Image:
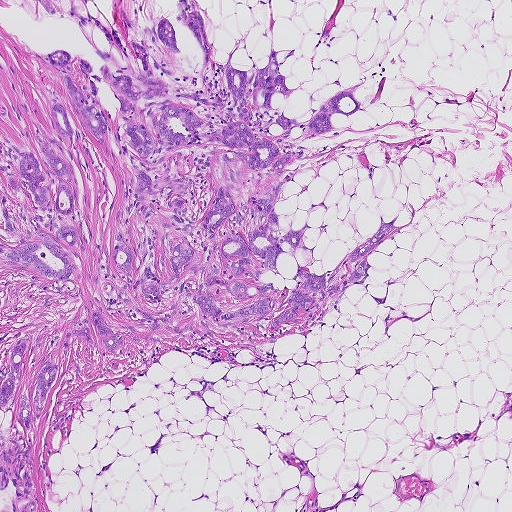
H&E-stained section of a sentinel lymph node (breast cancer), from a whole-slide image, viewed at about 5×: the field is about 0.93 mm across.
Question:
Show where the tumour is in this image.
Answer:
Outlines of six tumour regions, largest first (closed clockwise paths, crop pixels): region 1: (196, 0), (211, 54), (203, 94), (273, 44), (279, 114), (360, 104), (280, 142), (306, 148), (273, 208), (316, 246), (312, 254), (285, 243), (264, 283), (330, 271), (380, 214), (402, 227), (312, 318), (200, 310), (108, 350), (91, 323), (96, 350), (73, 333), (64, 358), (73, 325), (97, 309), (138, 321), (111, 253), (134, 188), (94, 48), (142, 71), (131, 38), (157, 59), (165, 18), (167, 80), (201, 88), (174, 19); region 2: (36, 125), (70, 162), (77, 211), (57, 218), (76, 230), (76, 246), (65, 248), (77, 268), (70, 278), (0, 263), (0, 246), (21, 246), (0, 229), (0, 139), (2, 150), (10, 147), (2, 136), (20, 152), (36, 154), (45, 175); region 3: (51, 51), (66, 51), (70, 56), (71, 74), (76, 85), (82, 84), (85, 79), (78, 70), (77, 55), (92, 66), (92, 72), (89, 75), (96, 75), (100, 78), (100, 84), (91, 77), (90, 79), (97, 88), (96, 94), (107, 124), (107, 130), (104, 136), (107, 147), (93, 136), (78, 116), (65, 110), (74, 133), (70, 137), (61, 136), (51, 118), (53, 88), (63, 103), (76, 114), (58, 75), (45, 61), (46, 55); region 4: (48, 363), (54, 363), (58, 367), (57, 378), (45, 399), (36, 429), (31, 419), (28, 432), (20, 424), (16, 412), (25, 382), (32, 404), (38, 370); region 5: (22, 338), (27, 340), (27, 346), (20, 368), (18, 386), (10, 402), (6, 406), (0, 406), (0, 382), (9, 371), (11, 351), (17, 340); region 6: (0, 101), (8, 108), (11, 101), (22, 113), (22, 119), (20, 124), (16, 120), (11, 111), (12, 120), (5, 116), (2, 120), (0, 118).
Tumour covers about 25% of the frame.